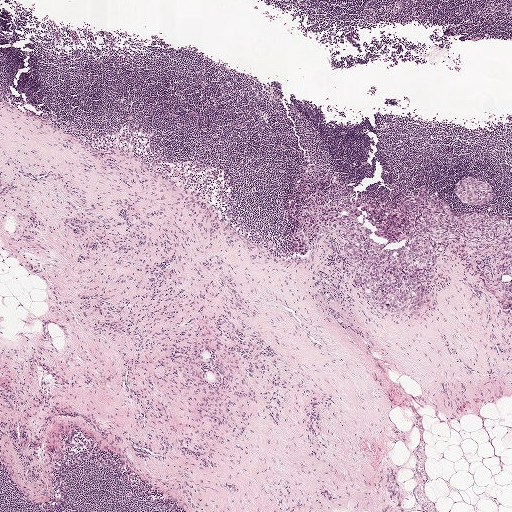
Lymph node section stained with H&E, from a whole-slide image of a breast-cancer sentinel node. Magnification about 2.5×, about 2.0 mm across the frame.
Question: Does this lymph node field contain metastatic tumour?
Answer: Yes.
Boundaries of two metastatic tumour regions, simplified and listed clockwise, largest first: region 1: (341, 186), (347, 199), (399, 211), (427, 186), (454, 216), (511, 216), (511, 279), (501, 271), (509, 244), (482, 240), (441, 247), (422, 310), (392, 315), (368, 305), (351, 282), (360, 263), (350, 263), (333, 229), (310, 257), (292, 249), (306, 208), (331, 200), (329, 189); region 2: (468, 178), (485, 183), (494, 191), (495, 197), (492, 202), (481, 207), (466, 206), (457, 198), (454, 193), (460, 180).
About 5% of this field is tumour.